H&E-stained section of a sentinel lymph node (breast cancer), from a whole-slide image, viewed at about 20×: the field is about 0.23 mm across.
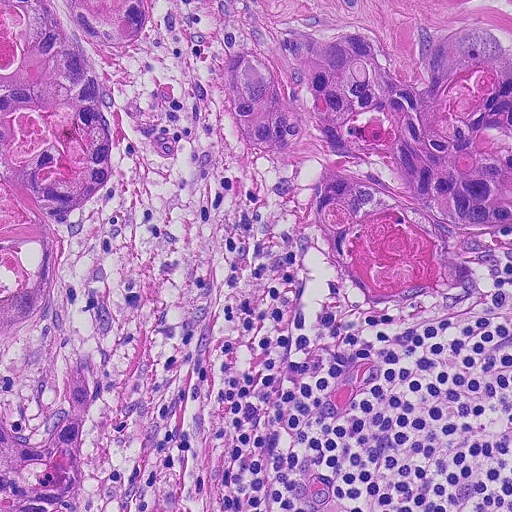
One metastatic tumour region; its boundary, reduced to 23 corners and listed clockwise: (0, 0), (511, 0), (511, 276), (477, 270), (482, 294), (441, 322), (393, 328), (350, 306), (306, 214), (320, 166), (260, 166), (224, 136), (200, 92), (214, 45), (170, 20), (94, 60), (125, 152), (72, 234), (73, 282), (120, 362), (86, 432), (91, 506), (0, 511).
About 50% of the image area is annotated as tumour.